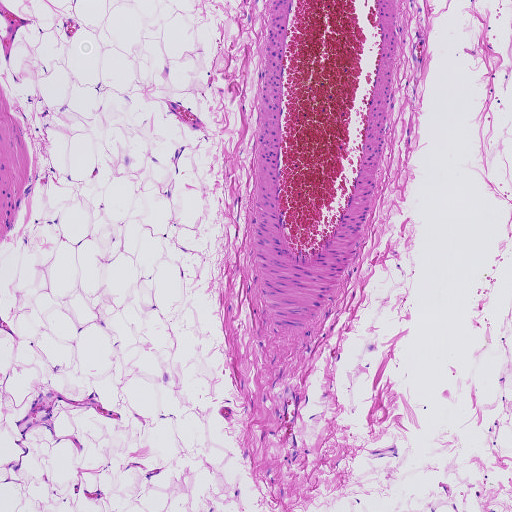
Lymph node section stained with H&E, from a whole-slide image of a breast-cancer sentinel node. Magnification about 5×, about 0.93 mm across the frame.